Lymph node section stained with H&E, from a whole-slide image of a breast-cancer sentinel node. Magnification about 2.5×, about 2.0 mm across the frame.
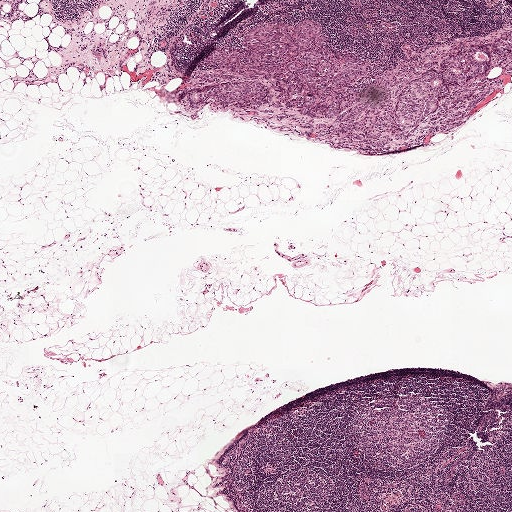
Tumour region outline (a closed clockwise path, crop pixels): (304, 19), (369, 64), (354, 90), (461, 45), (486, 46), (492, 66), (503, 57), (495, 38), (511, 29), (511, 69), (488, 70), (503, 87), (440, 135), (372, 150), (325, 144), (274, 120), (277, 108), (187, 109), (192, 89), (241, 78), (210, 53), (240, 48), (260, 24).
Tumour covers about 10% of the frame.